This is a crop of a whole-slide image: an H&E-stained breast-cancer sentinel lymph node section at roughly 20× magnification (the crop spans about 0.23 mm).
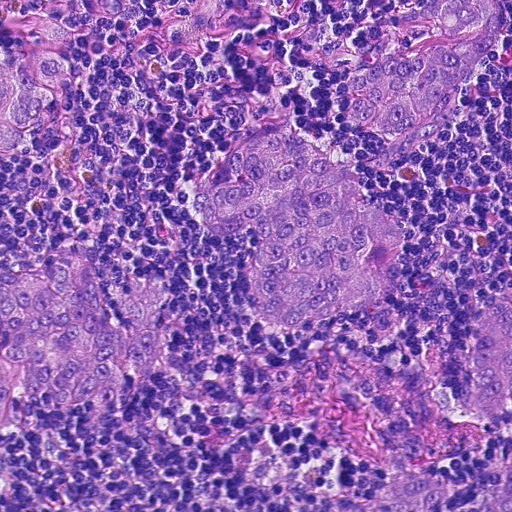
Six metastatic tumour regions, each outlined as a closed clockwise path in crop pixels (x, y), largest first: region 1: (262, 121), (302, 138), (354, 178), (361, 200), (398, 223), (391, 288), (380, 308), (336, 316), (315, 326), (270, 323), (250, 308), (242, 287), (258, 246), (254, 223), (232, 235), (210, 234), (198, 216), (202, 194), (228, 150); region 2: (58, 248), (82, 248), (103, 278), (126, 272), (170, 284), (176, 294), (163, 314), (166, 337), (158, 359), (140, 376), (122, 372), (122, 396), (105, 412), (59, 404), (38, 391), (24, 404), (21, 427), (0, 433), (0, 271); region 3: (426, 0), (504, 2), (504, 24), (495, 46), (446, 122), (427, 134), (406, 139), (362, 133), (342, 124), (340, 103), (347, 82), (363, 67), (428, 50), (437, 30); region 4: (41, 40), (60, 50), (72, 72), (58, 87), (54, 108), (31, 148), (10, 155), (0, 152), (0, 61), (5, 62), (20, 47); region 5: (494, 299), (511, 300), (511, 401), (496, 413), (475, 413), (456, 400), (454, 376), (466, 334), (478, 314); region 6: (511, 466), (511, 511), (483, 511), (488, 506).
Tumour covers about 30% of the frame.